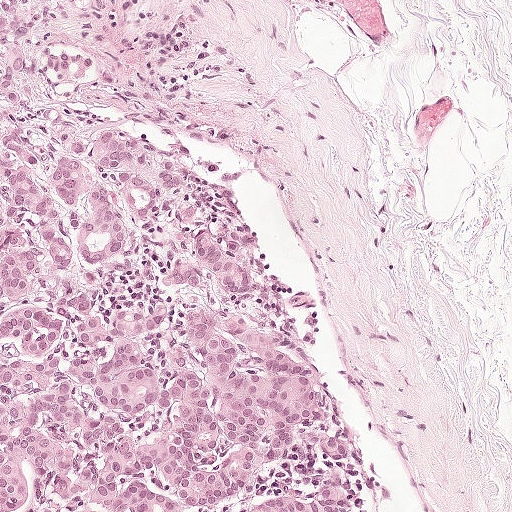
H&E-stained section of a sentinel lymph node (breast cancer), from a whole-slide image, viewed at about 10×: the field is about 0.5 mm across.
Tumour region outline (a closed clockwise path, crop pixels): (0, 0), (82, 0), (32, 58), (41, 100), (223, 171), (205, 182), (231, 202), (295, 326), (306, 370), (346, 424), (358, 510), (0, 511).
About 45% of the image area is annotated as tumour.